Lymph node section stained with H&E, from a whole-slide image of a breast-cancer sentinel node. Magnification about 2.5×, about 2.0 mm across the frame.
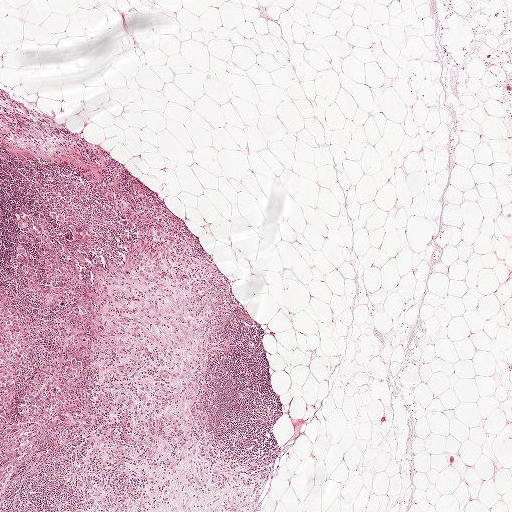
Tumour region outline (a closed clockwise path, crop pixels): (24, 202), (44, 202), (78, 210), (103, 235), (107, 259), (101, 358), (71, 403), (46, 416), (3, 511), (0, 289), (31, 308), (16, 259), (14, 211).
About 10% of the image area is annotated as tumour.